Image:
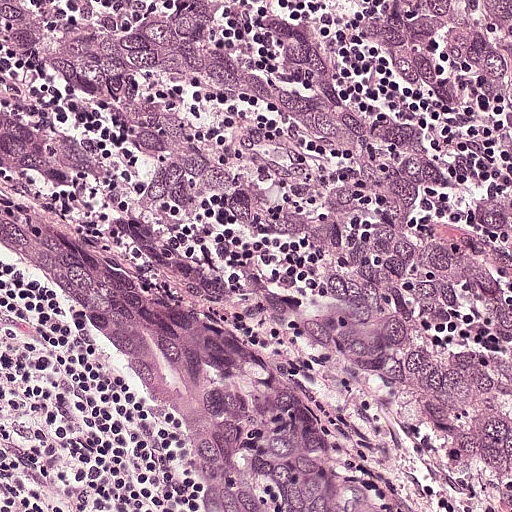
This is a crop of a whole-slide image: an H&E-stained breast-cancer sentinel lymph node section at roughly 20× magnification (the crop spans about 0.25 mm).
Question:
Which parts of this field are metastatic tumour? Answer with the outline of each region, in pixels.
Answer:
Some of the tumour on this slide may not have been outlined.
Tumour region outline (a closed clockwise path, crop pixels): (119, 311), (210, 322), (298, 362), (364, 440), (398, 508), (203, 511), (165, 416), (119, 340).
The annotated tumour makes up about 15% of the crop.